A 1.9-mm field of an H&E-stained sentinel lymph node from a breast-cancer patient (whole-slide image), shown at about 2.5×.
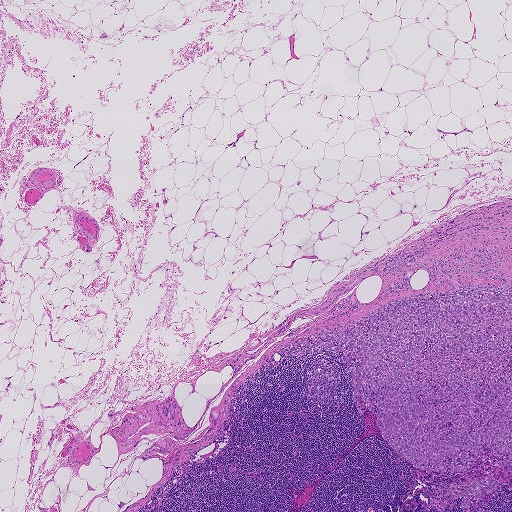
Metastatic tumour outline, simplified to 24 points and listed clockwise in crop pixels (x, y): (511, 225), (511, 478), (483, 506), (466, 511), (445, 486), (504, 463), (485, 452), (447, 478), (412, 466), (375, 412), (357, 413), (347, 368), (360, 365), (291, 353), (318, 340), (309, 334), (424, 292), (420, 269), (408, 292), (383, 294), (401, 252), (444, 238), (422, 263), (463, 226).
Tumour covers about 15% of the frame.